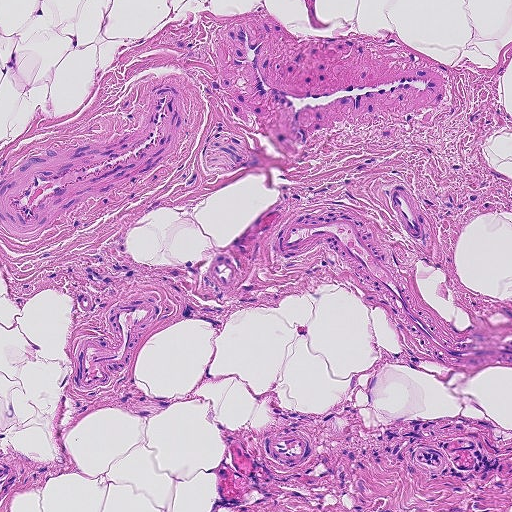
H&E-stained section of a sentinel lymph node (breast cancer), from a whole-slide image, viewed at about 10×: the field is about 0.46 mm across.